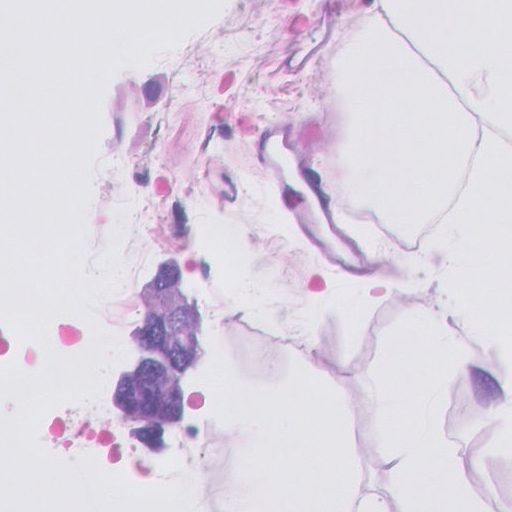
A 0.13-mm field of an H&E-stained sentinel lymph node from a breast-cancer patient (whole-slide image), shown at about 40×.
One metastatic tumour region; its boundary, reduced to 4 corners and listed clockwise: (145, 186), (251, 221), (202, 480), (71, 452).
About 15% of this field is tumour.